A 0.5-mm field of an H&E-stained sentinel lymph node from a breast-cancer patient (whole-slide image), shown at about 10×.
Question: 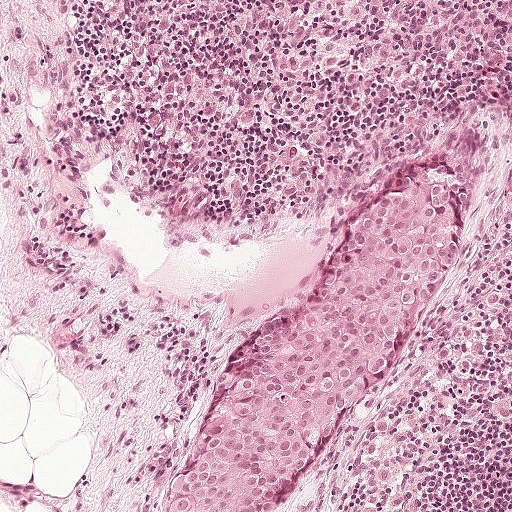
About how much of this crop is taken up by metastatic carcinoma?

Choices:
 (A) none: no tumour is outlined
 (B) about 25% to 45%
 (C) about 50% or more
 (D) about 10% to 20%
 (E) about 5% or less

Answer: (D) about 10% to 20%
About 20% of the field is tumour.
One metastatic tumour region; its boundary, reduced to 14 corners and listed clockwise: (452, 154), (477, 186), (474, 241), (440, 313), (383, 360), (358, 412), (277, 511), (158, 511), (159, 476), (192, 444), (254, 331), (321, 282), (337, 244), (383, 196).